Image:
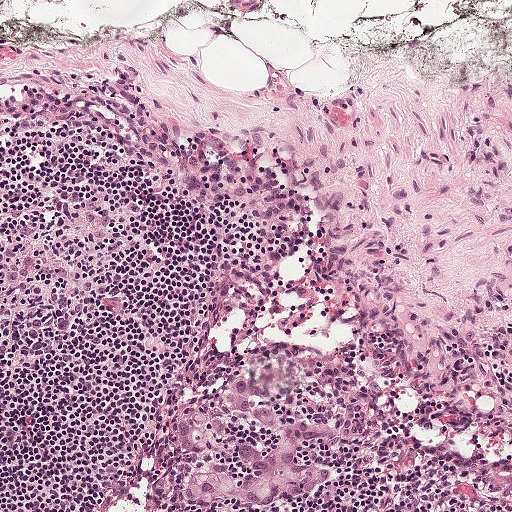
A 0.5-mm field of an H&E-stained sentinel lymph node from a breast-cancer patient (whole-slide image), shown at about 10×.
Question:
Outline the metastatic carcinoma in this image, as closed paths of (x, y) pixel coordinates.
Answer:
Tumour region outline (a closed clockwise path, crop pixels): (273, 377), (282, 414), (309, 416), (346, 434), (335, 441), (319, 437), (306, 440), (310, 458), (338, 464), (338, 476), (316, 494), (272, 503), (239, 497), (209, 503), (186, 494), (190, 458), (172, 420), (204, 396), (222, 396), (238, 378).
The annotated tumour makes up about 5% of the crop.